Question: 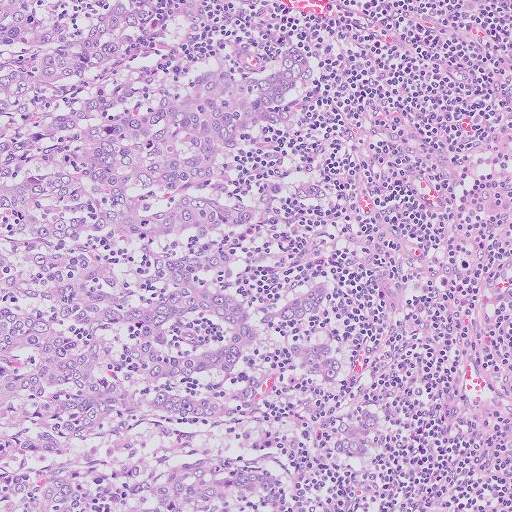
At roughly what magnification is this field shown?

Choices:
 (A) about 20×
 (B) about 2.5×
 (C) about 40×
 (D) about 5×
 (E) about 10×

Answer: (E) about 10×
Lymph node section stained with H&E, from a whole-slide image of a breast-cancer sentinel node. Magnification about 10×, about 0.51 mm across the frame.
Metastatic tumour outline, simplified to 9 points and listed clockwise in crop pixels (x, y): (0, 0), (265, 0), (268, 65), (333, 200), (326, 299), (354, 376), (398, 438), (305, 511), (0, 511).
About 65% of this field is tumour.